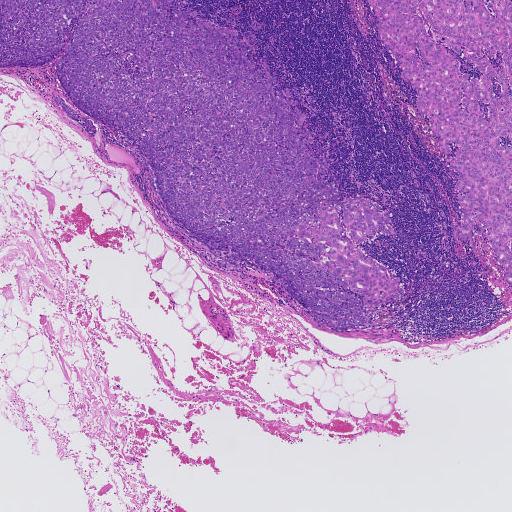
H&E-stained section of a sentinel lymph node (breast cancer), from a whole-slide image, viewed at about 2.5×: the field is about 1.9 mm across.
Boundaries of two metastatic tumour regions, simplified and listed clockwise, largest first: region 1: (0, 0), (174, 0), (234, 28), (306, 114), (339, 199), (382, 206), (394, 231), (355, 244), (396, 274), (403, 296), (348, 332), (321, 325), (274, 285), (210, 265), (161, 215), (124, 140), (96, 124), (93, 138), (55, 103), (52, 95), (88, 117), (59, 82), (59, 58), (0, 68); region 2: (511, 0), (511, 291), (485, 232), (466, 244), (460, 239), (461, 213), (452, 190), (458, 172), (447, 168), (448, 156), (431, 124), (419, 117), (417, 91), (380, 42), (369, 1).
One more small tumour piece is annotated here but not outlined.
The annotated tumour makes up about 30% of the crop.